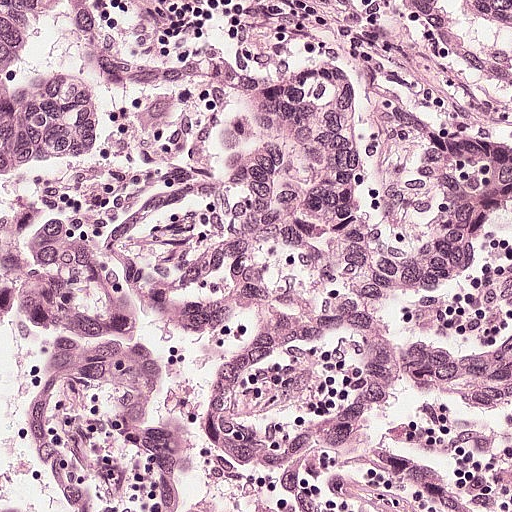
H&E-stained section of a sentinel lymph node (breast cancer), from a whole-slide image, viewed at about 20×: the field is about 0.25 mm across.
Question: Is there metastatic carcinoma in this field?
Answer: Yes.
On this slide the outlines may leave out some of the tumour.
Outlines of three tumour regions, largest first (closed clockwise paths, crop pixels): region 1: (288, 58), (330, 60), (358, 110), (367, 201), (404, 244), (454, 224), (483, 158), (510, 151), (511, 511), (258, 511), (194, 492), (178, 464), (178, 356), (138, 312), (106, 253), (106, 219), (133, 174), (174, 146), (185, 116); region 2: (511, 0), (511, 92), (492, 76), (462, 69), (435, 56), (404, 35), (376, 12), (369, 1); region 3: (201, 0), (232, 0), (219, 3), (215, 8), (210, 9), (208, 9), (208, 8), (206, 6), (204, 6), (204, 3).
The annotated tumour makes up about 55% of the crop.